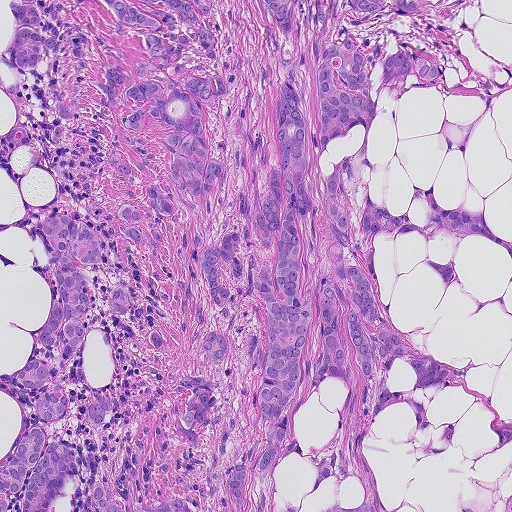
A 0.46-mm field of an H&E-stained sentinel lymph node from a breast-cancer patient (whole-slide image), shown at about 10×.
Question: Does this lymph node field contain metastatic tumour?
Answer: Yes.
Boundaries of two metastatic tumour regions, simplified and listed clockwise, largest first: region 1: (0, 0), (478, 0), (351, 24), (494, 102), (488, 114), (467, 150), (462, 156), (380, 96), (368, 179), (511, 265), (371, 258), (511, 441), (447, 386), (438, 455), (368, 431), (384, 511), (0, 511); region 2: (511, 493), (511, 511), (503, 511), (504, 504).
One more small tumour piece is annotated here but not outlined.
Tumour covers about 80% of the frame.